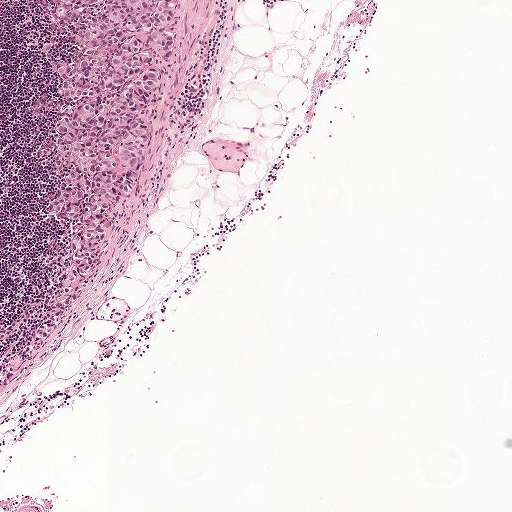
Lymph node section stained with H&E, from a whole-slide image of a breast-cancer sentinel node. Magnification about 5×, about 1 mm across the frame.
Outlines of two tumour regions, largest first (closed clockwise paths, crop pixels): region 1: (107, 0), (181, 0), (158, 116), (134, 180), (110, 216), (100, 262), (76, 308), (48, 345), (34, 349), (29, 346), (77, 234), (54, 210), (58, 171), (38, 151), (55, 132), (57, 70), (69, 58), (76, 34), (101, 18); region 2: (55, 0), (97, 0), (92, 6), (71, 18), (58, 16).
About 10% of the image area is annotated as tumour.